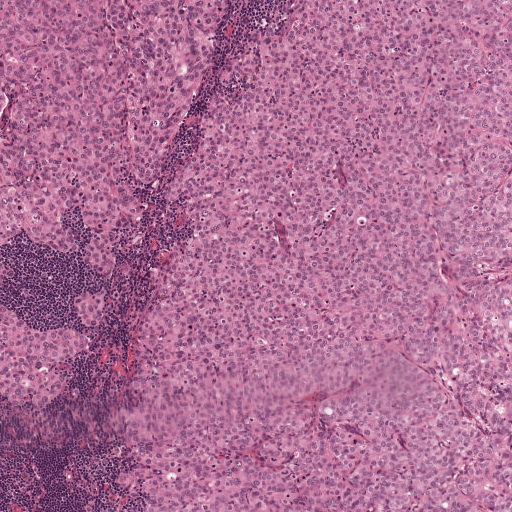
A 1-mm field of an H&E-stained sentinel lymph node from a breast-cancer patient (whole-slide image), shown at about 5×.
Boundaries of two metastatic tumour regions, simplified and listed clockwise, largest first: region 1: (511, 0), (511, 511), (137, 511), (117, 494), (109, 430), (118, 383), (147, 293), (181, 242), (183, 220), (163, 200), (198, 142), (226, 56), (273, 6); region 2: (0, 0), (229, 0), (208, 83), (149, 194), (138, 242), (108, 280), (100, 325), (73, 316), (71, 299), (94, 280), (91, 267), (14, 243), (17, 277), (3, 299), (92, 339), (79, 371), (84, 392), (17, 411), (0, 397).
About 90% of the image area is annotated as tumour.